Question: 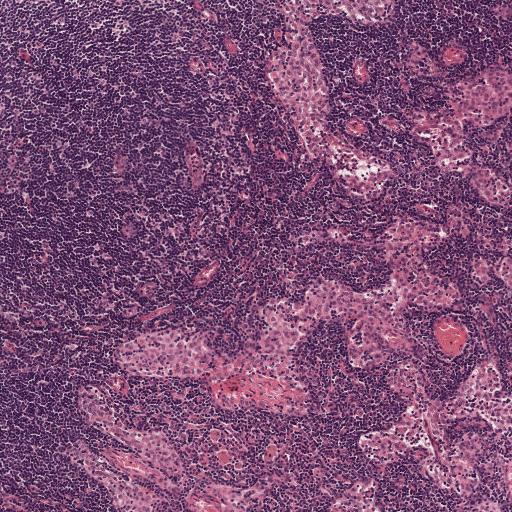
Which magnification is this H&E lymph node field most likely shown at?

Choices:
 (A) about 40×
 (B) about 2.5×
 (C) about 10×
 (D) about 5×
 (E) about 20×

Answer: (D) about 5×
A 1-mm field of an H&E-stained sentinel lymph node from a breast-cancer patient (whole-slide image), shown at about 5×.